A 0.5-mm field of an H&E-stained sentinel lymph node from a breast-cancer patient (whole-slide image), shown at about 10×.
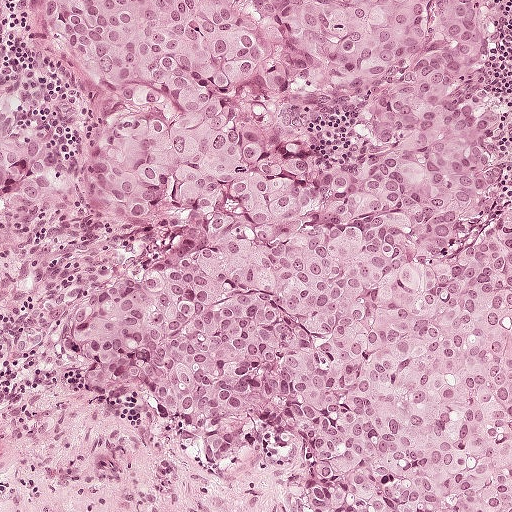
Question: Is any metastatic breast cancer visible in this crop?
Answer: Yes.
Boundaries of two metastatic tumour regions, simplified and listed clockwise, largest first: region 1: (502, 0), (480, 64), (511, 133), (488, 208), (511, 196), (511, 511), (297, 511), (298, 446), (283, 464), (249, 451), (190, 456), (149, 396), (98, 393), (70, 372), (53, 333), (70, 297), (156, 254), (183, 205), (175, 201), (156, 228), (90, 213), (78, 178), (82, 82), (32, 1); region 2: (0, 29), (31, 74), (42, 100), (46, 121), (46, 156), (32, 204), (30, 210), (18, 212), (13, 218), (0, 254).
About 80% of this field is tumour.